This is a crop of a whole-slide image: an H&E-stained breast-cancer sentinel lymph node section at roughly 10× magnification (the crop spans about 0.46 mm).
Question: 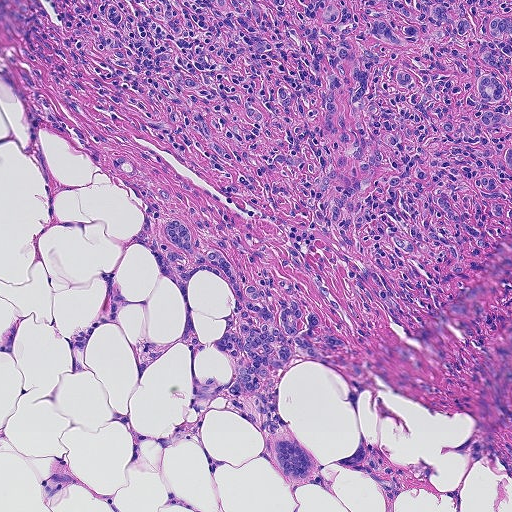
About how much of this crop is taken up by metastatic carcinoma?

Choices:
 (A) none: no tumour is outlined
 (B) about 10% to 20%
 (C) about 5% or less
 (D) about 25% to 45%
 (E) about 50% or more

Answer: (E) about 50% or more
About 65% of the field is tumour.
Metastatic tumour outline, simplified to 24 points and listed clockwise in crop pixels (x, y): (0, 0), (511, 0), (511, 479), (460, 453), (473, 419), (398, 392), (357, 403), (398, 477), (390, 507), (336, 465), (318, 470), (332, 490), (296, 486), (228, 400), (194, 412), (193, 375), (236, 377), (223, 354), (191, 353), (176, 288), (127, 244), (139, 198), (42, 127), (2, 65).